H&E-stained section of a sentinel lymph node (breast cancer), from a whole-slide image, viewed at about 10×: the field is about 0.5 mm across.
Question: 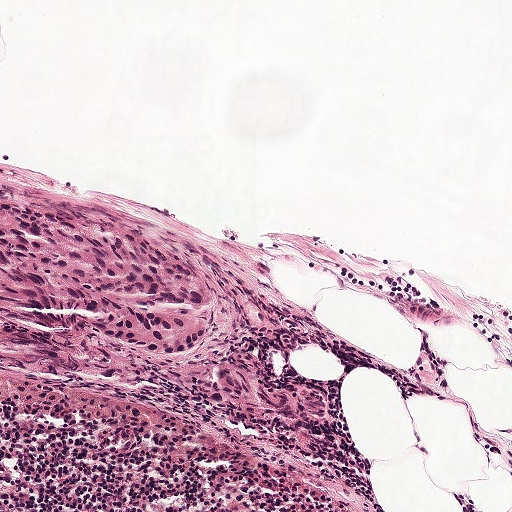
Estimate the proportion of this field that is metastatic tumour.

Choices:
 (A) about 10% to 20%
 (B) about 25% to 45%
 (C) none: no tumour is outlined
 (D) about 50% or more
 (E) about 5% or less

Answer: (A) about 10% to 20%
About 10% of the field is tumour.
Metastatic tumour outline, simplified to 9 points and listed clockwise in crop pixels (x, y): (0, 179), (22, 189), (60, 189), (144, 228), (202, 283), (205, 316), (189, 354), (136, 372), (1, 364).